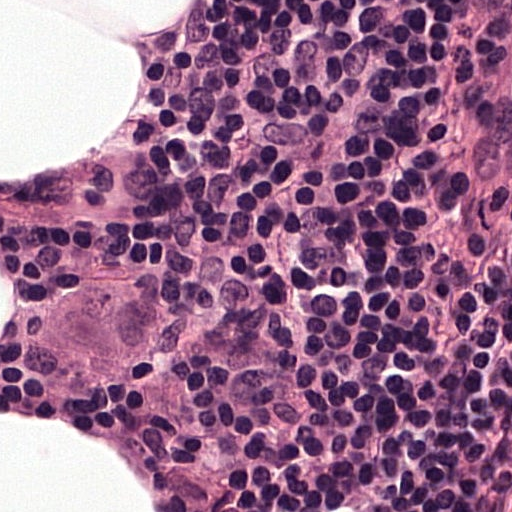
Lymph node section stained with H&E, from a whole-slide image of a breast-cancer sentinel node. Magnification about 40×, about 0.12 mm across the frame.
The outlined metastatic tumour's edge, as a closed clockwise path of 15 points: (64, 280), (118, 280), (140, 283), (177, 299), (192, 315), (192, 336), (183, 361), (174, 374), (124, 398), (46, 393), (27, 374), (27, 311), (33, 299), (55, 286), (77, 286).
About 5% of the image area is annotated as tumour.